This is a crop of a whole-slide image: an H&E-stained breast-cancer sentinel lymph node section at roughly 40× magnification (the crop spans about 0.12 mm).
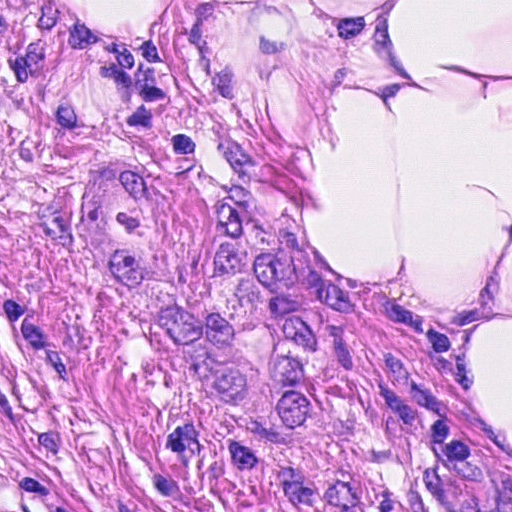
Question: Which parts of this field are metastatic tumour?
Answer: Tumour region outline (a closed clockwise path, crop pixels): (122, 155), (253, 196), (301, 243), (332, 378), (323, 451), (257, 455), (202, 418), (114, 311), (81, 253), (76, 205).
Tumour covers about 20% of the frame.